Question: 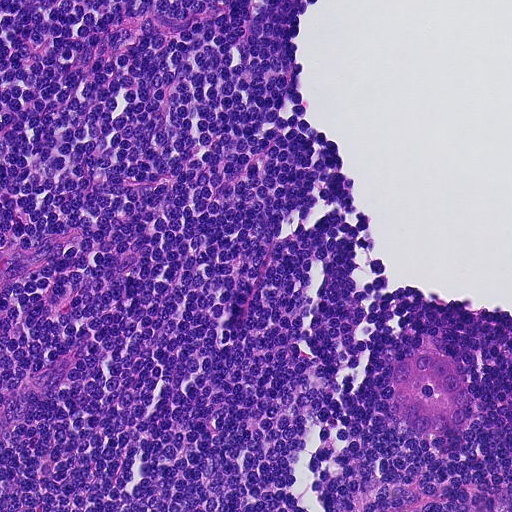
Lymph node section stained with H&E, from a whole-slide image of a breast-cancer sentinel node. Magnification about 20×, about 0.23 mm across the frame.
Estimate the proportion of this field that is metastatic tumour.

Choices:
 (A) about 50% or more
 (B) about 5% or less
 (C) about 25% to 45%
 (D) about 10% to 20%
 (E) none: no tumour is outlined

Answer: (B) about 5% or less
Under 5% of the field is tumour.
Metastatic tumour outline, simplified to 9 points and listed clockwise in crop pixels (x, y): (422, 351), (449, 360), (467, 384), (475, 409), (464, 432), (436, 436), (410, 431), (391, 414), (396, 361).